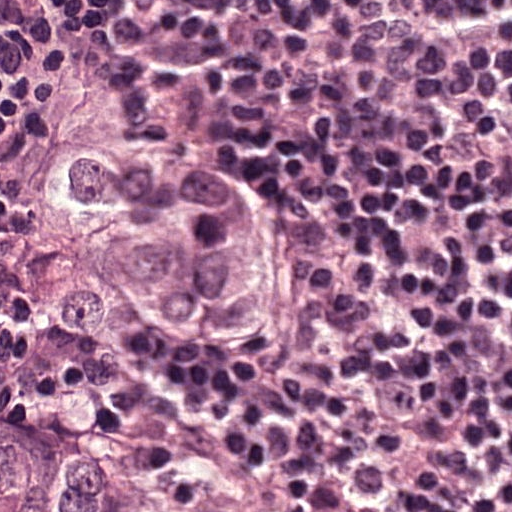
Lymph node section stained with H&E, from a whole-slide image of a breast-cancer sentinel node. Magnification about 40×, about 0.12 mm across the frame.
Two metastatic tumour regions, each outlined as a closed clockwise path in crop pixels (x, y), largest first: region 1: (93, 131), (196, 148), (260, 181), (280, 238), (280, 308), (265, 340), (189, 329), (149, 308), (122, 308), (105, 327), (74, 326), (60, 314), (56, 279), (99, 270), (115, 258), (102, 228), (45, 212), (40, 169), (51, 138); region 2: (0, 406), (35, 407), (83, 428), (120, 452), (132, 470), (130, 509), (0, 511).
About 20% of the image area is annotated as tumour.